Lymph node section stained with H&E, from a whole-slide image of a breast-cancer sentinel node. Magnification about 2.5×, about 1.9 mm across the frame.
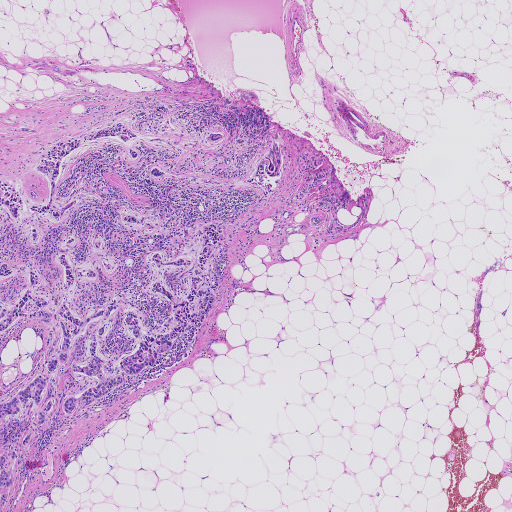
Question: Which parts of this field are metastatic tumour?
Answer: Outlines of eight tumour regions, largest first (closed clockwise paths, crop pixels): region 1: (128, 123), (134, 161), (106, 138), (67, 155), (54, 194), (62, 205), (78, 199), (61, 222), (39, 220), (38, 248), (76, 233), (85, 260), (91, 234), (105, 236), (120, 262), (115, 301), (154, 329), (173, 312), (147, 294), (150, 249), (195, 258), (203, 226), (225, 224), (210, 263), (215, 306), (155, 366), (61, 410), (0, 511), (0, 403), (64, 336), (57, 328), (48, 346), (48, 326), (22, 316), (0, 332), (0, 180), (41, 205), (51, 190), (36, 171), (52, 148); region 2: (247, 104), (253, 104), (266, 111), (270, 126), (263, 139), (251, 139), (242, 134), (231, 136), (218, 121), (222, 112), (227, 112), (231, 106), (238, 106), (245, 113), (247, 110), (243, 105); region 3: (277, 140), (280, 141), (284, 150), (284, 165), (282, 179), (271, 194), (262, 202), (258, 203), (262, 193), (257, 186), (242, 183), (242, 180), (252, 175), (259, 159); region 4: (130, 211), (143, 215), (144, 220), (141, 224), (128, 225), (121, 221), (122, 214); region 5: (153, 166), (158, 166), (165, 169), (167, 175), (164, 177), (157, 178), (151, 177), (148, 171); region 6: (215, 132), (223, 132), (223, 136), (221, 140), (213, 142), (207, 141), (206, 137), (210, 133); region 7: (141, 111), (147, 113), (143, 117), (133, 120), (131, 119), (134, 115); region 8: (128, 108), (126, 111), (121, 115), (113, 116), (114, 113), (121, 109).
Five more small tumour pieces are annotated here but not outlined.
Tumour covers about 15% of the frame.